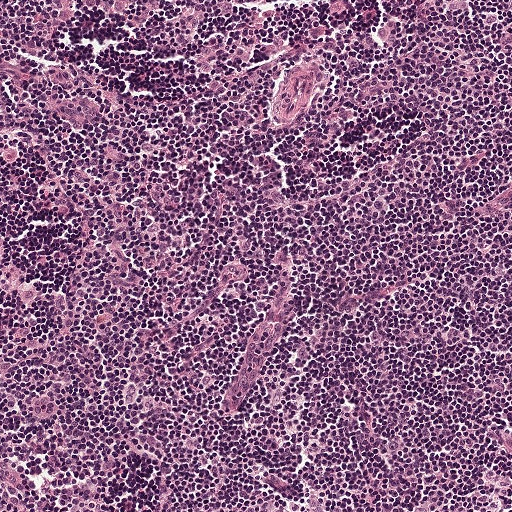
This is a crop of a whole-slide image: an H&E-stained breast-cancer sentinel lymph node section at roughly 10× magnification (the crop spans about 0.5 mm).